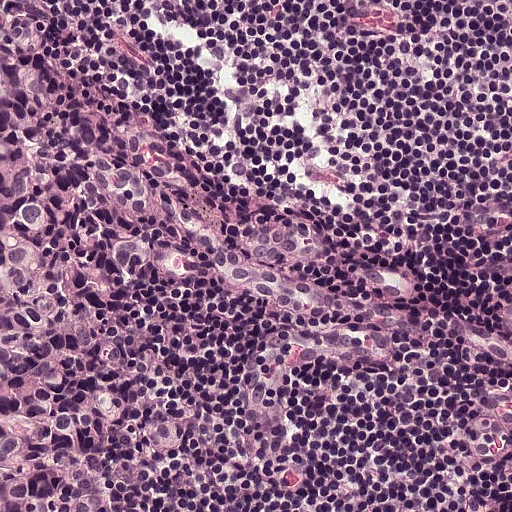
This is a crop of a whole-slide image: an H&E-stained breast-cancer sentinel lymph node section at roughly 20× magnification (the crop spans about 0.25 mm).
Tumour region outline (a closed clockwise path, crop pixels): (0, 0), (22, 3), (51, 75), (108, 126), (258, 216), (322, 224), (328, 270), (390, 270), (448, 344), (428, 371), (309, 384), (290, 458), (260, 474), (240, 450), (244, 399), (258, 362), (304, 335), (155, 260), (127, 268), (128, 307), (200, 438), (173, 511), (0, 511).
The annotated tumour makes up about 40% of the crop.